Image:
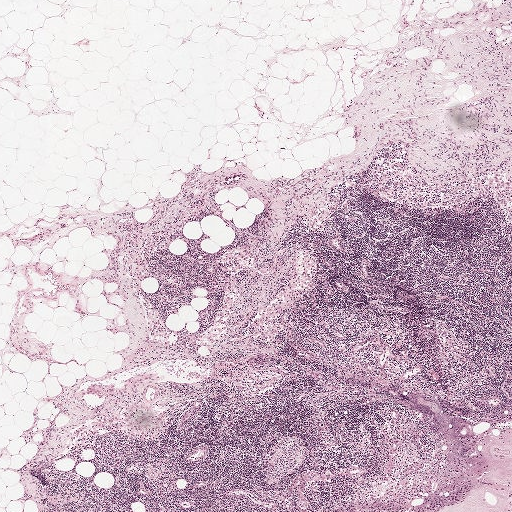
H&E-stained section of a sentinel lymph node (breast cancer), from a whole-slide image, viewed at about 2.5×: the field is about 2.0 mm across.
Question:
Does this lymph node field contain metastatic tumour?
Answer:
No, this field holds no outlined metastasis.